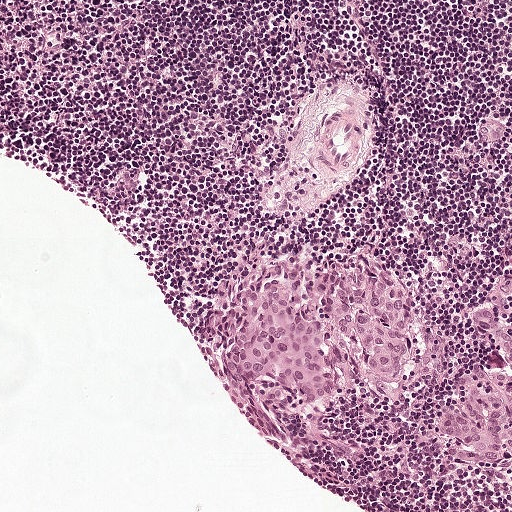
A 0.5-mm field of an H&E-stained sentinel lymph node from a breast-cancer patient (whole-slide image), shown at about 10×.